Question: 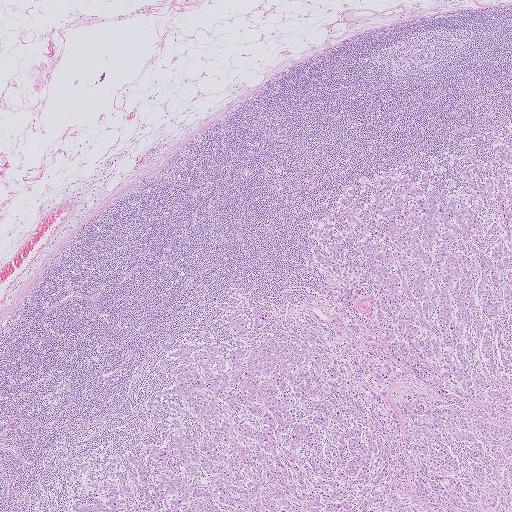
This is a crop of a whole-slide image: an H&E-stained breast-cancer sentinel lymph node section at roughly 2.5× magnification (the crop spans about 2.0 mm).
What fraction of the image area is metastatic tumour?

Choices:
 (A) about 5% or less
 (B) none: no tumour is outlined
 (C) about 25% to 45%
 (D) about 10% to 20%
 (E) about 50% or more

Answer: (C) about 25% to 45%
About 40% of the field is tumour.
One metastatic tumour region; its boundary, reduced to 24 corners and listed clockwise: (502, 125), (511, 511), (69, 511), (74, 466), (127, 452), (147, 461), (165, 442), (145, 401), (170, 382), (157, 363), (190, 334), (229, 339), (214, 307), (227, 288), (291, 327), (340, 314), (307, 238), (347, 188), (413, 165), (444, 172), (476, 152), (460, 142), (476, 136), (487, 160).